Question: 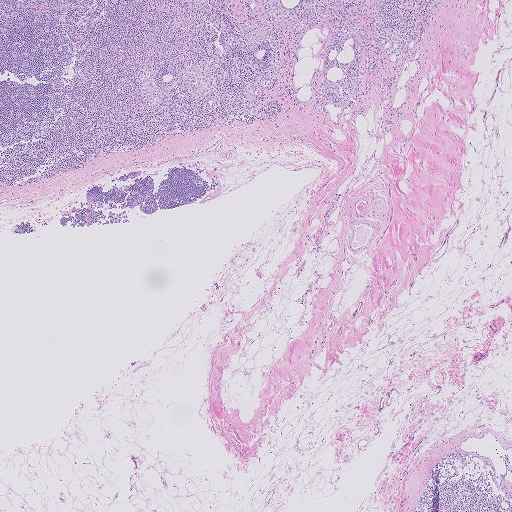
A 2.0-mm field of an H&E-stained sentinel lymph node from a breast-cancer patient (whole-slide image), shown at about 2.5×.
Roughly what share of this field is metastatic tumour?

Choices:
 (A) about 5% or less
 (B) none: no tumour is outlined
 (C) about 50% or more
 (D) about 25% to 45%
 (E) about 10% to 20%

Answer: (A) about 5% or less
Under 5% of the field is tumour.
Outlines of two tumour regions, largest first (closed clockwise paths, crop pixels): region 1: (145, 169), (145, 173), (129, 182), (116, 183), (109, 181), (113, 176), (130, 170); region 2: (118, 212), (128, 213), (128, 218), (124, 219), (116, 224), (105, 225), (96, 224), (98, 220), (102, 220).
Question: 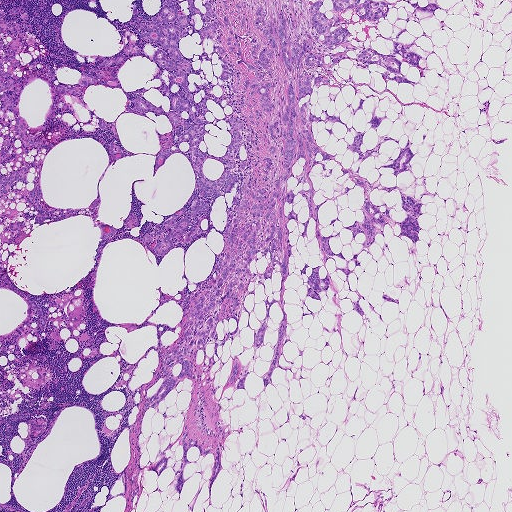
A 1.9-mm field of an H&E-stained sentinel lymph node from a breast-cancer patient (whole-slide image), shown at about 2.5×.
Roughly what share of this field is metastatic tumour?

Choices:
 (A) about 5% or less
 (B) none: no tumour is outlined
 (C) about 10% to 20%
 (D) about 25% to 45%
 (E) about 50% or more

Answer: (D) about 25% to 45%
The outlined metastatic tumour's edge, as a closed clockwise path of 38 points: (186, 423), (186, 442), (195, 440), (203, 451), (221, 447), (221, 468), (212, 483), (208, 504), (208, 488), (214, 464), (212, 454), (204, 458), (196, 447), (189, 449), (187, 459), (197, 462), (189, 463), (183, 472), (184, 478), (187, 479), (180, 498), (173, 487), (175, 477), (171, 468), (164, 470), (157, 478), (150, 468), (161, 457), (156, 458), (159, 447), (162, 451), (173, 443), (165, 453), (173, 458), (168, 459), (168, 466), (182, 457), (181, 433).
One more annotated tumour region covers about 25% of the frame and lies mostly in its top half.
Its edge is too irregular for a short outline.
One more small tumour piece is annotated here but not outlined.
About 30% of the field is tumour.
Question: 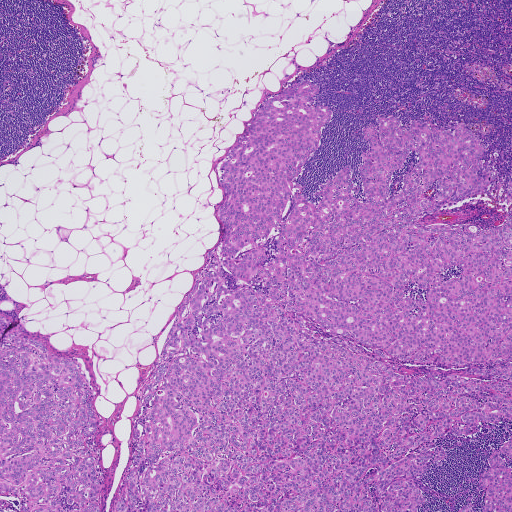
H&E-stained section of a sentinel lymph node (breast cancer), from a whole-slide image, viewed at about 2.5×: the field is about 1.9 mm across.
Roughly what share of this field is metastatic tumour?

Choices:
 (A) about 25% to 45%
 (B) none: no tumour is outlined
 (C) about 10% to 20%
 (D) about 5% or less
 (E) about 50% or more

Answer: (E) about 50% or more
About 55% of the field is tumour.
Outlines of two tumour regions, largest first (closed clockwise paths, crop pixels): region 1: (310, 80), (321, 88), (309, 105), (331, 109), (293, 180), (313, 204), (348, 164), (365, 198), (362, 130), (388, 116), (406, 128), (420, 119), (477, 131), (504, 183), (417, 222), (501, 225), (511, 177), (511, 511), (111, 511), (134, 455), (139, 394), (223, 232), (216, 165), (263, 102); region 2: (0, 313), (22, 334), (81, 365), (94, 394), (94, 412), (101, 421), (94, 445), (104, 484), (101, 508), (0, 511).
Question: 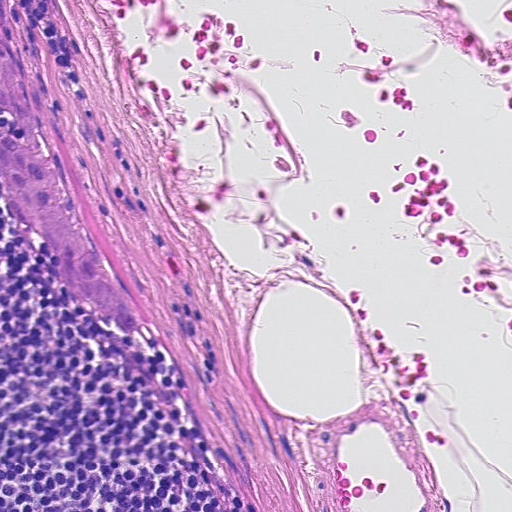
This is a crop of a whole-slide image: an H&E-stained breast-cancer sentinel lymph node section at roughly 20× magnification (the crop spans about 0.23 mm).
Roughly what share of this field is metastatic tumour?

Choices:
 (A) none: no tumour is outlined
 (B) about 5% or less
 (C) about 25% to 45%
 (D) about 10% to 20%
 (E) about 50% or more

Answer: (B) about 5% or less
About 5% of the field is tumour.
Tumour region outline (a closed clockwise path, crop pixels): (0, 0), (2, 34), (18, 62), (38, 129), (99, 251), (154, 336), (142, 344), (83, 306), (60, 282), (54, 250), (26, 232), (4, 208), (0, 136), (20, 138), (14, 123), (0, 113).